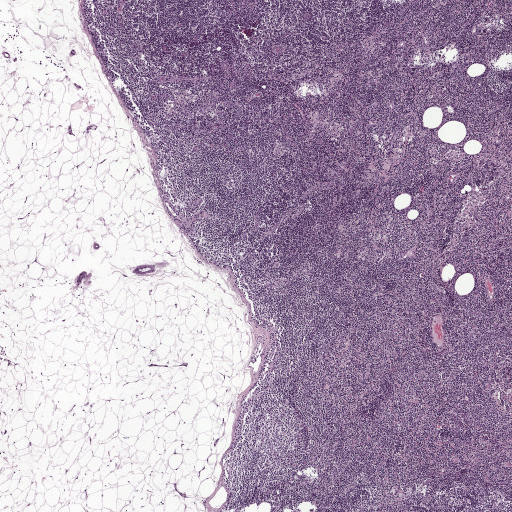
This is a crop of a whole-slide image: an H&E-stained breast-cancer sentinel lymph node section at roughly 2.5× magnification (the crop spans about 2.0 mm).